Image:
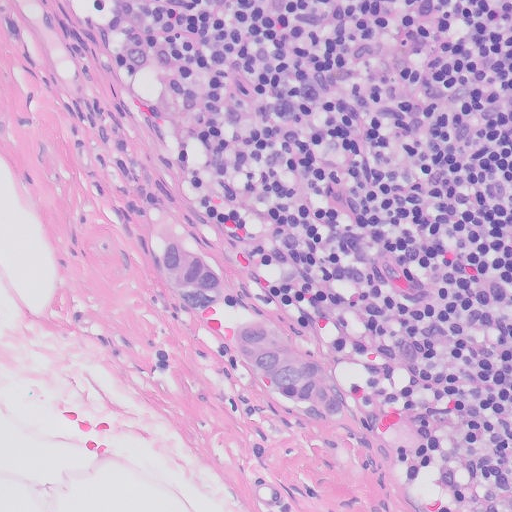
Lymph node section stained with H&E, from a whole-slide image of a breast-cancer sentinel node. Magnification about 20×, about 0.26 mm across the frame.
Question:
Describe where the metastatic carcinoma lies in this crop.
Answer:
Two metastatic tumour regions, each outlined as a closed clockwise path in crop pixels (x, y), largest first: region 1: (260, 320), (276, 330), (320, 370), (327, 381), (340, 390), (346, 402), (341, 417), (330, 425), (315, 425), (280, 398), (262, 375), (227, 347), (222, 333), (232, 321); region 2: (173, 234), (187, 248), (203, 255), (216, 265), (224, 277), (224, 292), (219, 304), (206, 310), (192, 311), (171, 293), (157, 266), (154, 252), (159, 238).
Tumour covers about 5% of the frame.